Image:
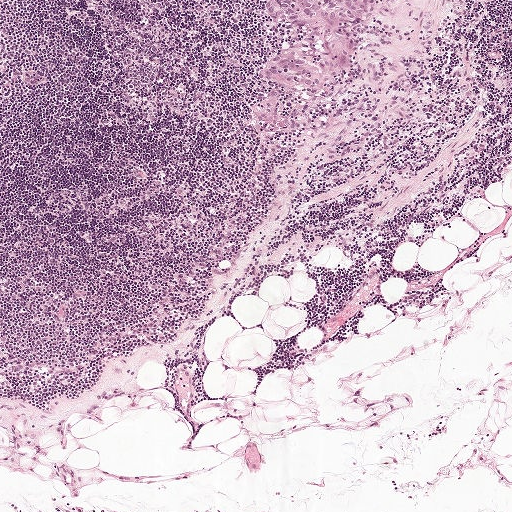
H&E-stained section of a sentinel lymph node (breast cancer), from a whole-slide image, viewed at about 5×: the field is about 1 mm across.
Question:
Is any metastatic breast cancer visible in this crop?
Answer:
Yes.
The outlined metastatic tumour's edge, as a closed clockwise path of 20 points: (268, 0), (379, 0), (359, 23), (357, 65), (335, 79), (316, 108), (305, 144), (286, 157), (289, 154), (271, 156), (260, 149), (258, 124), (251, 113), (258, 85), (268, 78), (261, 71), (262, 64), (289, 32), (288, 22), (271, 12).
About 5% of this field is tumour.